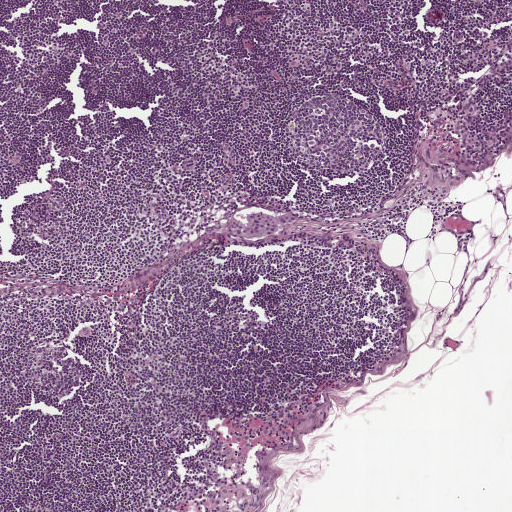
H&E-stained section of a sentinel lymph node (breast cancer), from a whole-slide image, viewed at about 5×: the field is about 1 mm across.
Question: Show where the tumour is in this image.
Answer: Metastatic tumour outline, simplified to 16 points and listed clockwise in crop pixels (x, y): (261, 212), (276, 215), (287, 213), (297, 219), (293, 224), (285, 226), (278, 234), (270, 236), (249, 238), (221, 232), (222, 230), (232, 218), (235, 216), (245, 223), (246, 215), (248, 213).
Tumour covers under 5% of the frame.